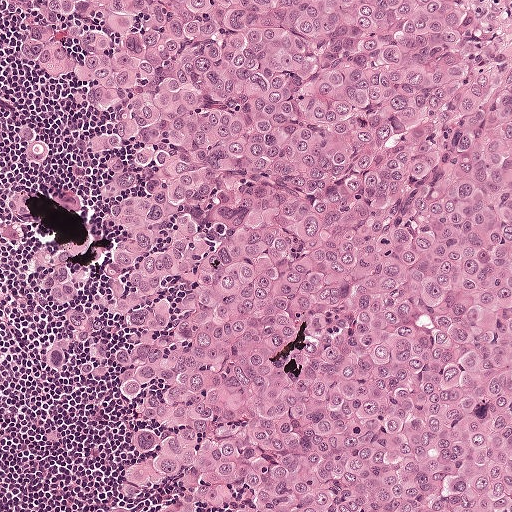
Lymph node section stained with H&E, from a whole-slide image of a breast-cancer sentinel node. Magnification about 10×, about 0.5 mm across the frame.
Boundaries of two metastatic tumour regions, simplified and listed clockwise, largest first: region 1: (511, 0), (511, 511), (155, 511), (95, 172), (30, 60), (16, 2); region 2: (20, 124), (54, 142), (44, 144), (72, 150), (79, 164), (92, 280), (120, 376), (116, 389), (74, 389), (48, 378), (42, 372), (39, 301), (0, 285), (2, 158).
About 90% of this field is tumour.